Image:
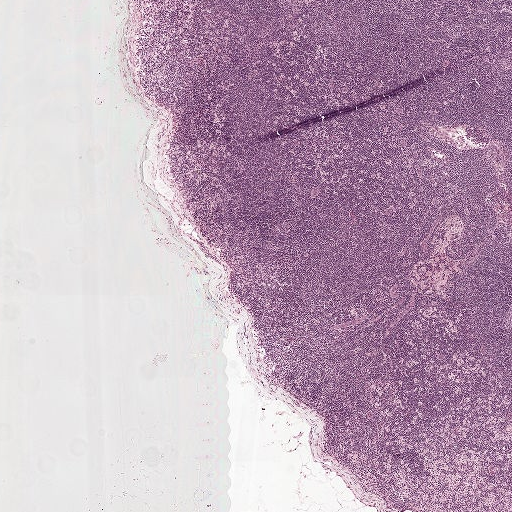
This is a crop of a whole-slide image: an H&E-stained breast-cancer sentinel lymph node section at roughly 2.5× magnification (the crop spans about 2.0 mm).
Question:
Does this lymph node field contain metastatic tumour?
Answer:
No. No metastatic tumour is outlined in this field.